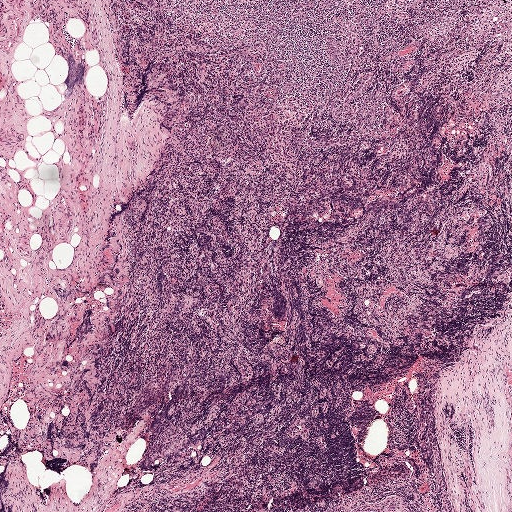
H&E-stained section of a sentinel lymph node (breast cancer), from a whole-slide image, viewed at about 2.5×: the field is about 2.0 mm across.
Question: Is any metastatic breast cancer visible in this crop?
Answer: No, this field holds no outlined metastasis.